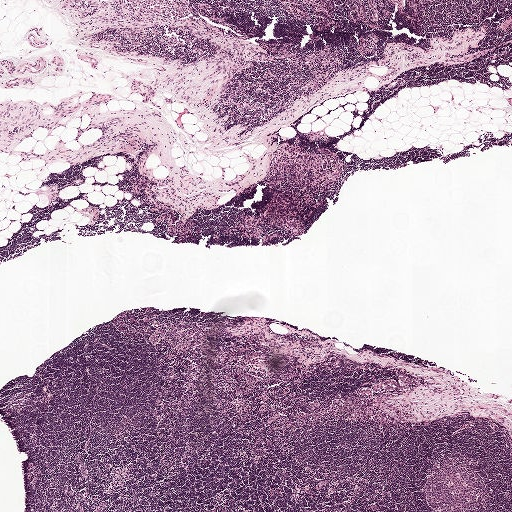
A 2.0-mm field of an H&E-stained sentinel lymph node from a breast-cancer patient (whole-slide image), shown at about 2.5×.
Metastatic tumour is annotated in this field.
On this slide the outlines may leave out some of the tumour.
The outlined metastatic tumour's edge, as a closed clockwise path of 17 points: (398, 376), (405, 376), (416, 382), (411, 384), (411, 387), (408, 389), (395, 388), (383, 392), (374, 392), (370, 394), (359, 393), (357, 390), (360, 387), (369, 386), (380, 379), (392, 378), (398, 381).
Under 5% of the image area is annotated as tumour.